This is a crop of a whole-slide image: an H&E-stained breast-cancer sentinel lymph node section at roughly 20× magnification (the crop spans about 0.25 mm).
Question: 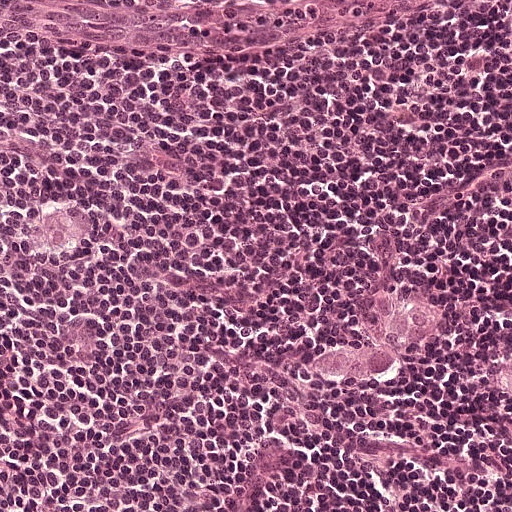
What fraction of the image area is metastatic tumour?

Choices:
 (A) about 5% or less
 (B) none: no tumour is outlined
 (C) about 50% or more
 (D) about 10% to 20%
 (E) about 25% to 45%

Answer: (A) about 5% or less
About 5% of the field is tumour.
Boundaries of three metastatic tumour regions, simplified and listed clockwise, largest first: region 1: (413, 290), (430, 294), (442, 306), (442, 319), (424, 332), (411, 346), (390, 346), (395, 353), (392, 355), (395, 362), (393, 370), (370, 374), (360, 379), (326, 371), (312, 361), (319, 350), (338, 342), (386, 346), (381, 342), (381, 330), (384, 329), (386, 302), (398, 294); region 2: (76, 198), (92, 206), (97, 217), (86, 248), (66, 255), (42, 255), (32, 252), (26, 244), (26, 228), (36, 206), (46, 202); region 3: (511, 352), (511, 400), (508, 398), (504, 386), (484, 378), (488, 359).